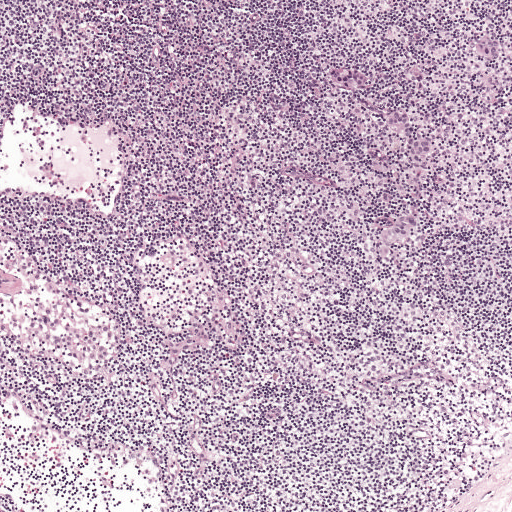
A 1-mm field of an H&E-stained sentinel lymph node from a breast-cancer patient (whole-slide image), shown at about 5×.
Three metastatic tumour regions, each outlined as a closed clockwise path in crop pixels (x, y), largest first: region 1: (332, 61), (366, 68), (374, 79), (369, 90), (372, 102), (383, 108), (394, 104), (404, 108), (411, 117), (411, 136), (433, 135), (437, 140), (436, 160), (432, 168), (408, 166), (416, 206), (426, 215), (423, 240), (401, 248), (388, 269), (376, 265), (372, 254), (373, 238), (390, 218), (412, 206), (405, 163), (373, 176), (358, 157), (362, 146), (373, 144), (394, 159), (405, 162), (407, 138), (384, 132), (382, 119), (375, 110), (364, 102), (326, 88), (318, 79), (320, 66); region 2: (489, 28), (508, 46), (511, 47), (506, 48), (501, 56), (489, 61), (470, 50), (468, 38), (478, 31); region 3: (425, 72), (425, 86), (421, 90), (416, 90), (417, 74).
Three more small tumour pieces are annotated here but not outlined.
About 5% of this field is tumour.